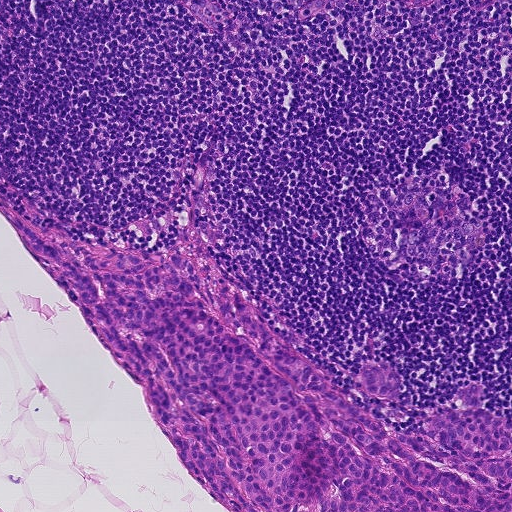
Lymph node section stained with H&E, from a whole-slide image of a breast-cancer sentinel node. Magnification about 10×, about 0.46 mm across the frame.
The outlined metastatic tumour's edge, as a closed clockwise path of 20 points: (0, 206), (114, 246), (194, 254), (358, 404), (373, 361), (393, 366), (404, 382), (398, 401), (360, 406), (389, 432), (464, 407), (458, 385), (477, 379), (486, 397), (478, 408), (511, 418), (511, 511), (228, 511), (168, 446), (140, 386).
Tumour covers about 25% of the frame.